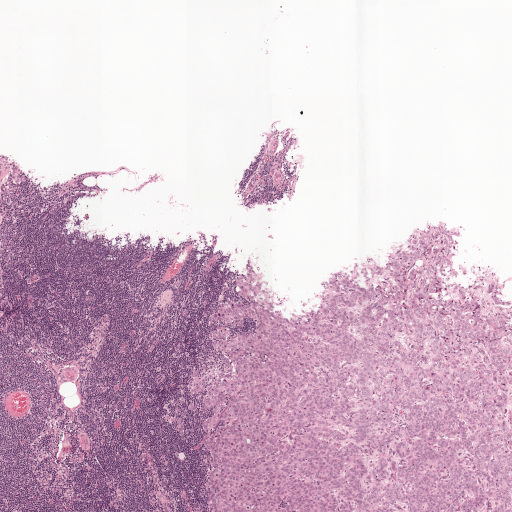
Lymph node section stained with H&E, from a whole-slide image of a breast-cancer sentinel node. Magnification about 2.5×, about 2.0 mm across the frame.
Two metastatic tumour regions, each outlined as a closed clockwise path in crop pixels (x, y), largest first: region 1: (427, 221), (464, 224), (458, 260), (511, 276), (511, 511), (205, 511), (200, 423), (212, 411), (198, 405), (181, 436), (176, 418), (192, 386), (227, 374), (207, 319), (227, 297), (245, 302), (235, 280), (253, 252), (290, 286), (295, 308), (330, 271); region 2: (15, 165), (20, 167), (21, 171), (21, 181), (18, 184), (14, 182), (11, 178), (12, 169).
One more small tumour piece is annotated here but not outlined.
Tumour covers about 30% of the frame.